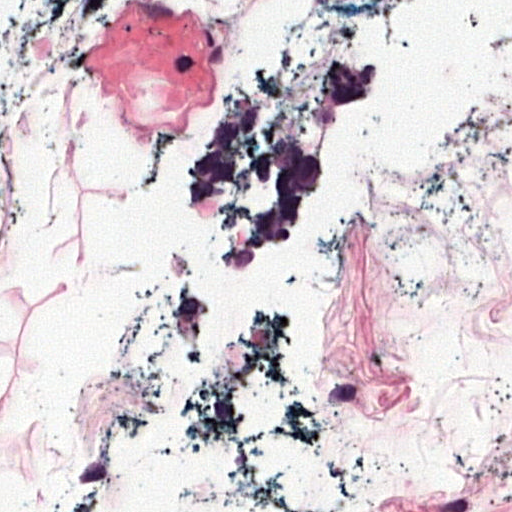
This is a crop of a whole-slide image: an H&E-stained breast-cancer sentinel lymph node section at roughly 40× magnification (the crop spans about 0.12 mm).
Metastatic tumour outline, simplified to 6 points and listed clockwise in crop pixels (x, y): (397, 31), (346, 169), (222, 329), (168, 342), (182, 165), (242, 73).
About 15% of the image area is annotated as tumour.